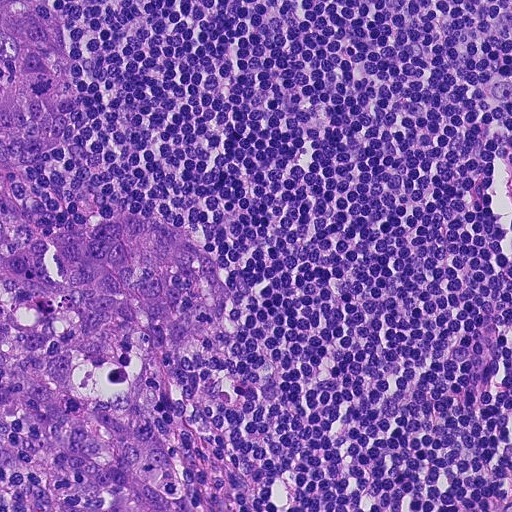
This is a crop of a whole-slide image: an H&E-stained breast-cancer sentinel lymph node section at roughly 20× magnification (the crop spans about 0.23 mm).
Two metastatic tumour regions, each outlined as a closed clockwise path in crop pixels (x, y), largest first: region 1: (0, 208), (40, 230), (138, 210), (184, 228), (224, 261), (220, 310), (186, 348), (178, 396), (231, 511), (47, 511), (0, 476); region 2: (0, 0), (50, 0), (71, 62), (75, 110), (42, 145), (0, 155).
About 25% of this field is tumour.